Image:
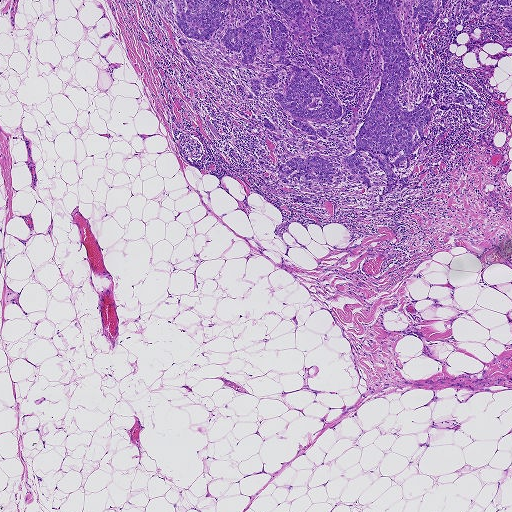
Lymph node section stained with H&E, from a whole-slide image of a breast-cancer sentinel node. Magnification about 2.5×, about 1.9 mm across the frame.
Question:
Which parts of this field are metastatic tumour?
Answer:
Boundaries of two metastatic tumour regions, simplified and listed clockwise, largest first: region 1: (149, 0), (448, 0), (419, 39), (406, 91), (412, 101), (432, 92), (445, 102), (463, 102), (434, 116), (406, 188), (381, 202), (374, 188), (352, 182), (323, 189), (313, 203), (294, 202), (264, 165), (277, 149), (257, 102), (245, 98), (238, 56), (215, 38), (192, 40), (198, 67); region 2: (466, 0), (511, 0), (511, 38), (500, 23), (473, 13), (468, 10).
Tumour covers about 15% of the frame.